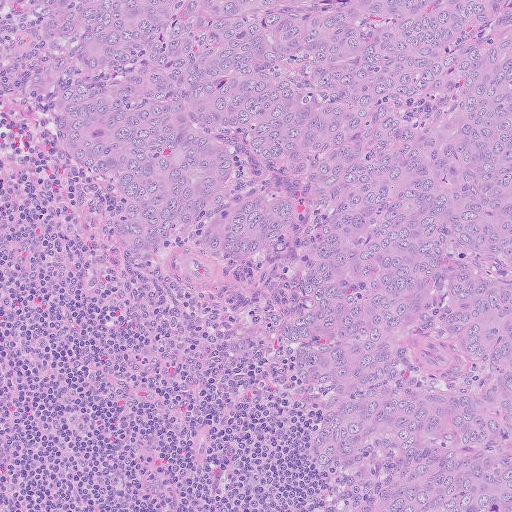
This is a crop of a whole-slide image: an H&E-stained breast-cancer sentinel lymph node section at roughly 10× magnification (the crop spans about 0.51 mm).
Tumour region outline (a closed clockwise path, crop pixels): (0, 0), (511, 0), (511, 511), (303, 511), (314, 488), (308, 421), (233, 269), (134, 239), (50, 177), (7, 122).
About 70% of this field is tumour.